Question: 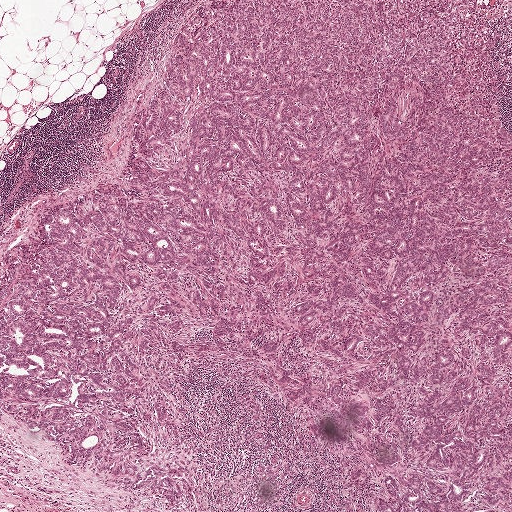
H&E-stained section of a sentinel lymph node (breast cancer), from a whole-slide image, viewed at about 2.5×: the field is about 2.0 mm across.
Estimate the proportion of this field that is metastatic tumour.

Choices:
 (A) none: no tumour is outlined
 (B) about 5% or less
 (C) about 10% to 20%
 (D) about 25% to 45%
 (E) about 50% or more

Answer: (E) about 50% or more
About 80% of the field is tumour.
The outlined metastatic tumour's edge, as a closed clockwise path of 19 points: (215, 0), (474, 0), (500, 33), (510, 85), (511, 511), (334, 511), (333, 472), (290, 406), (198, 371), (172, 392), (193, 484), (189, 499), (169, 508), (79, 469), (0, 406), (9, 260), (42, 217), (123, 165), (177, 39).